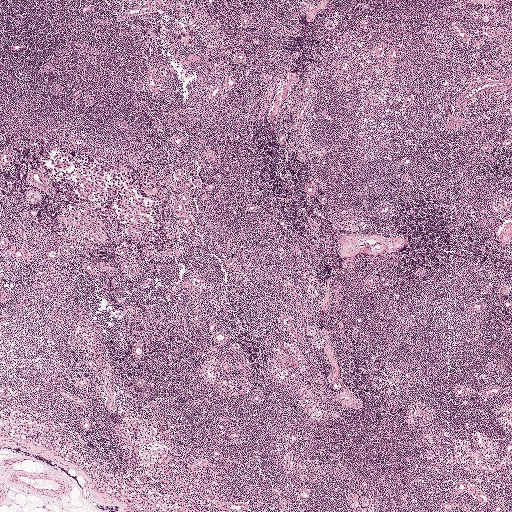
H&E-stained section of a sentinel lymph node (breast cancer), from a whole-slide image, viewed at about 2.5×: the field is about 2.0 mm across.
Question: Does this lymph node field contain metastatic tumour?
Answer: Yes.
Outlines of two tumour regions, largest first (closed clockwise paths, crop pixels): region 1: (56, 153), (75, 154), (83, 160), (116, 166), (131, 174), (137, 181), (134, 190), (161, 208), (163, 222), (161, 227), (156, 228), (153, 220), (145, 229), (131, 227), (121, 217), (117, 204), (111, 206), (98, 198), (88, 201), (78, 196), (75, 181), (58, 176), (51, 166), (49, 161); region 2: (86, 207), (108, 210), (113, 213), (112, 220), (109, 221), (100, 217), (82, 218), (81, 213).
Under 5% of this field is tumour.